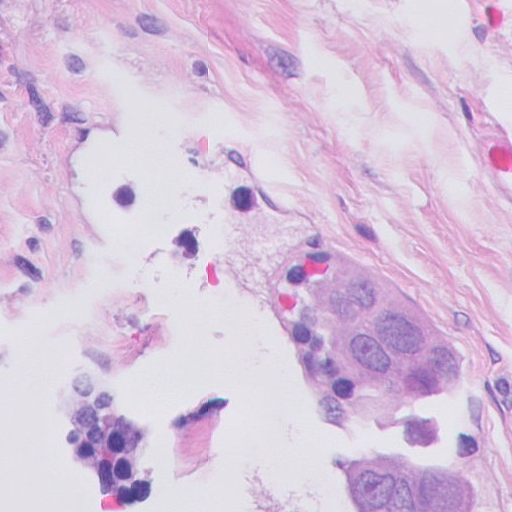
A 0.13-mm field of an H&E-stained sentinel lymph node from a breast-cancer patient (whole-slide image), shown at about 40×.
Boundaries of two metastatic tumour regions, simplified and listed clockwise, largest first: region 1: (329, 247), (355, 257), (411, 297), (429, 319), (467, 374), (438, 409), (440, 442), (413, 450), (393, 409), (365, 406), (306, 311), (296, 285), (299, 256); region 2: (378, 456), (435, 466), (458, 464), (480, 478), (477, 508), (472, 511), (355, 511), (339, 485), (350, 459).
Tumour covers about 10% of the frame.